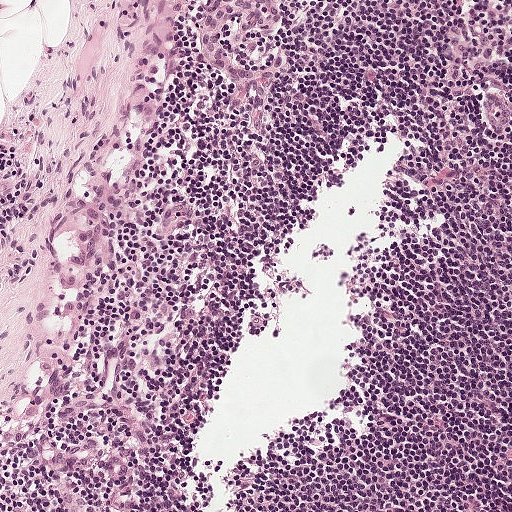
This is a crop of a whole-slide image: an H&E-stained breast-cancer sentinel lymph node section at roughly 10× magnification (the crop spans about 0.5 mm).